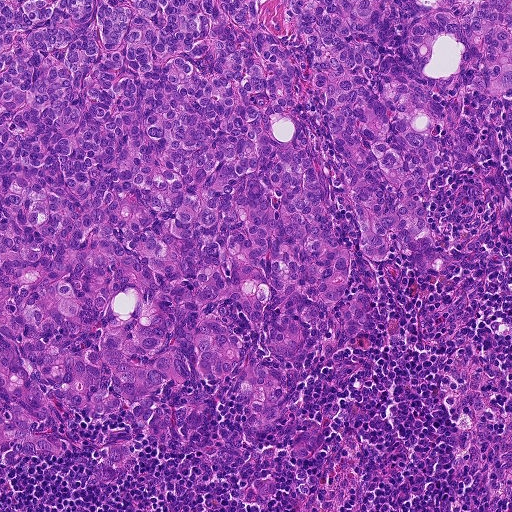
Lymph node section stained with H&E, from a whole-slide image of a breast-cancer sentinel node. Magnification about 10×, about 0.46 mm across the frame.
Metastatic tumour is annotated in this field.
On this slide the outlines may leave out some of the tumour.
Tumour region outline (a closed clockwise path, crop pixels): (0, 0), (511, 0), (511, 100), (467, 106), (422, 276), (369, 256), (308, 79), (371, 310), (322, 364), (264, 323), (261, 349), (288, 389), (272, 424), (250, 432), (235, 304), (236, 365), (164, 398), (192, 440), (70, 408), (132, 468), (4, 468).
The annotated tumour makes up about 65% of the crop.